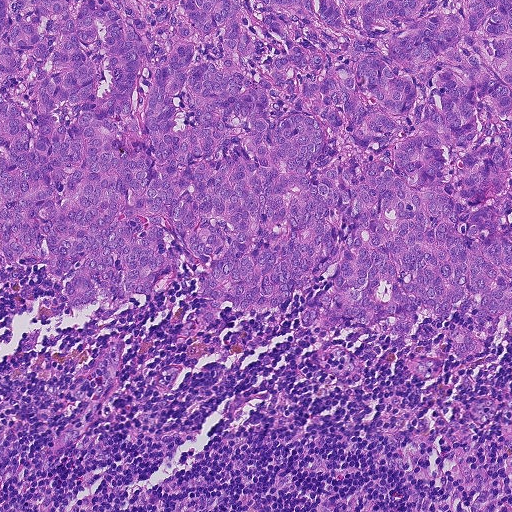
H&E-stained section of a sentinel lymph node (breast cancer), from a whole-slide image, viewed at about 10×: the field is about 0.46 mm across.
Question: Is any metastatic breast cancer visible in this crop?
Answer: Yes.
Tumour region outline (a closed clockwise path, crop pixels): (0, 0), (511, 0), (511, 339), (472, 366), (408, 370), (452, 327), (303, 336), (322, 275), (274, 310), (224, 306), (180, 349), (204, 299), (178, 254), (174, 288), (97, 320), (94, 304), (34, 325), (55, 280), (38, 257), (6, 271).
Tumour covers about 60% of the frame.